Image:
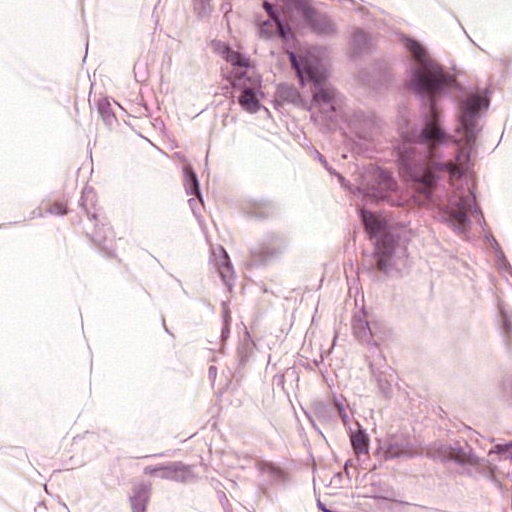
A 0.12-mm field of an H&E-stained sentinel lymph node from a breast-cancer patient (whole-slide image), shown at about 40×.
Question:
Trace the edge of each tumour region in this crop, as (x, y) pixel points.
Answer:
Tumour region outline (a closed clockwise path, crop pixels): (207, 0), (377, 7), (411, 33), (436, 33), (440, 55), (488, 92), (498, 159), (451, 241), (436, 337), (399, 378), (362, 367), (336, 192), (296, 126), (207, 55), (199, 30).
Tumour covers about 20% of the frame.